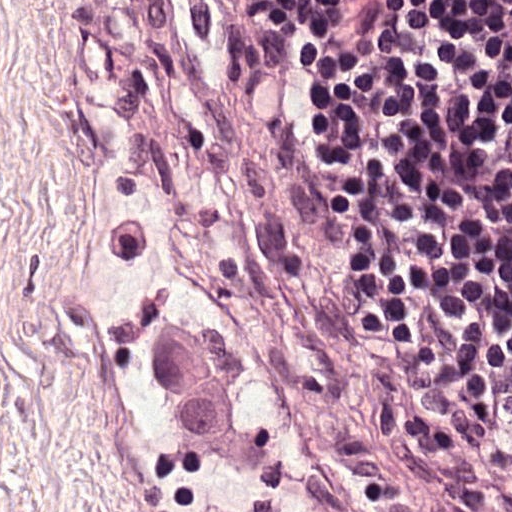
This is a crop of a whole-slide image: an H&E-stained breast-cancer sentinel lymph node section at roughly 40× magnification (the crop spans about 0.12 mm).
Question: Describe where the metastatic carcinoma lies in this crop.
Answer: One metastatic tumour region; its boundary, reduced to 11 corners and listed clockwise: (158, 308), (189, 309), (220, 330), (237, 354), (252, 394), (251, 437), (227, 453), (187, 449), (161, 418), (149, 368), (147, 318).
The annotated tumour makes up about 5% of the crop.